A 0.23-mm field of an H&E-stained sentinel lymph node from a breast-cancer patient (whole-slide image), shown at about 20×.
Image:
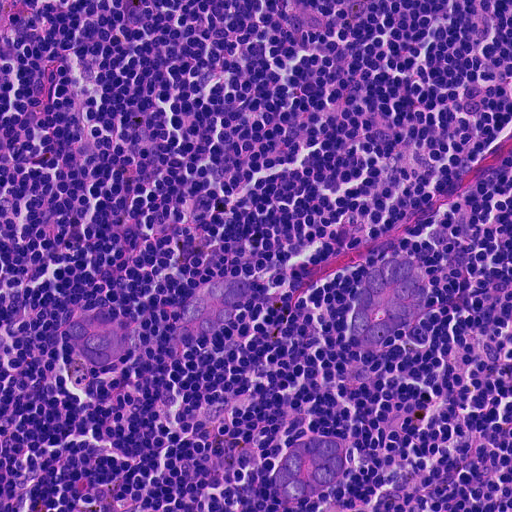
Question:
Outline the metastatic carcinoma in this image, as closed paths of (x, y) pixel coordinates.
Answer:
Outlines of three tumour regions, largest first (closed clockwise paths, crop pixels): region 1: (404, 252), (424, 258), (429, 296), (423, 314), (375, 349), (356, 344), (350, 325), (352, 304), (357, 284), (368, 268), (386, 258); region 2: (302, 436), (342, 438), (350, 456), (348, 475), (334, 490), (312, 496), (306, 501), (286, 500), (272, 484), (275, 465), (286, 447); region 3: (242, 275), (253, 292), (245, 310), (229, 323), (211, 332), (188, 330), (180, 313), (190, 296), (204, 282), (222, 277).
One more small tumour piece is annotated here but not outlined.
About 5% of the image area is annotated as tumour.